Image:
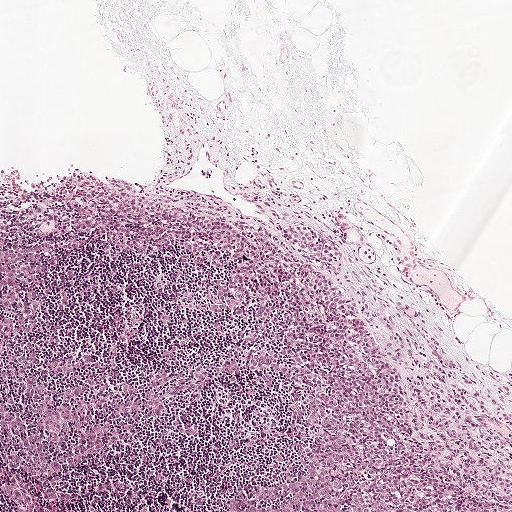
This is a crop of a whole-slide image: an H&E-stained breast-cancer sentinel lymph node section at roughly 5× magnification (the crop spans about 1 mm).
Question:
Describe where the metastatic carcinoma lies in this crop.
Answer:
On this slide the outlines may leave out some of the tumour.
Tumour region outline (a closed clockwise path, crop pixels): (126, 194), (273, 232), (310, 222), (339, 243), (338, 278), (385, 351), (415, 364), (431, 339), (511, 398), (511, 511), (0, 511), (0, 200).
About 50% of the image area is annotated as tumour.